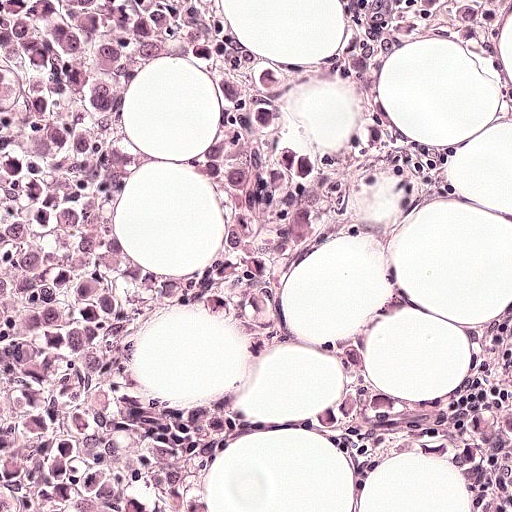
Lymph node section stained with H&E, from a whole-slide image of a breast-cancer sentinel node. Magnification about 20×, about 0.25 mm across the frame.
This field holds annotated metastatic tumour.
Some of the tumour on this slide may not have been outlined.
Metastatic tumour outline, simplified to 15 points and listed clockwise in crop pixels (x, y): (0, 0), (142, 0), (142, 34), (119, 86), (121, 130), (140, 168), (114, 204), (114, 243), (146, 284), (132, 338), (171, 412), (194, 427), (198, 473), (150, 511), (0, 511).
The annotated tumour makes up about 30% of the crop.